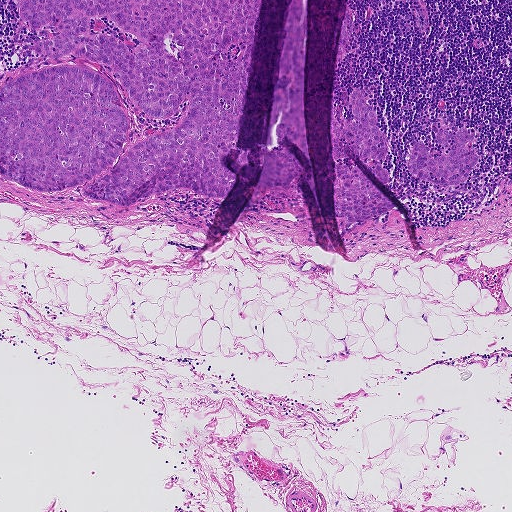
This is a crop of a whole-slide image: an H&E-stained breast-cancer sentinel lymph node section at roughly 5× magnification (the crop spans about 0.93 mm).
Outlines of three tumour regions, largest first (closed clockwise paths, crop pixels): region 1: (23, 0), (259, 0), (234, 142), (220, 160), (233, 176), (222, 196), (81, 194), (119, 156), (55, 191), (1, 174), (0, 87), (13, 79), (93, 70), (128, 115), (123, 146), (178, 125), (188, 100), (157, 120), (109, 66), (38, 52), (57, 28), (26, 22); region 2: (359, 86), (376, 112), (387, 143), (384, 159), (373, 162), (387, 171), (394, 192), (359, 149), (342, 145), (342, 151), (394, 206), (370, 221), (354, 222), (345, 220), (336, 207), (332, 158), (332, 102), (333, 104), (341, 104), (346, 120), (355, 121), (350, 115), (349, 98), (351, 89); region 3: (441, 126), (454, 133), (460, 128), (468, 128), (474, 138), (468, 142), (466, 146), (478, 156), (477, 163), (470, 168), (464, 183), (442, 185), (426, 183), (409, 174), (406, 167), (407, 159), (418, 138), (429, 148), (431, 156), (446, 155), (452, 140), (447, 146), (439, 145), (434, 139).
About 20% of the image area is annotated as tumour.